Image:
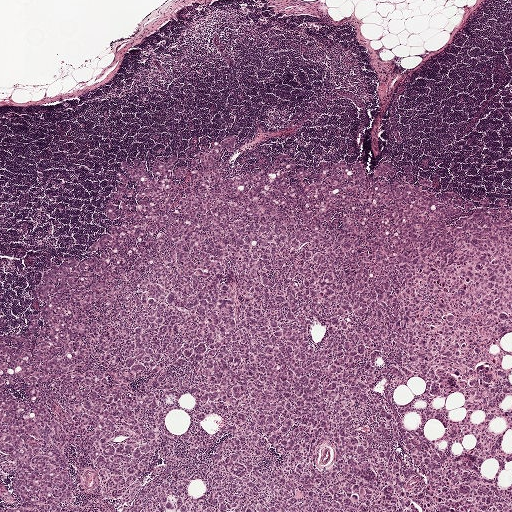
Lymph node section stained with H&E, from a whole-slide image of a breast-cancer sentinel node. Magnification about 2.5×, about 2.0 mm across the frame.
Question:
Which parts of this field are metastatic tumour? Answer with the outline of each region, in pixels.
Answer:
Tumour region outline (a closed clockwise path, crop pixels): (235, 134), (237, 165), (253, 150), (318, 169), (391, 162), (433, 193), (511, 203), (500, 346), (511, 396), (499, 409), (511, 407), (511, 461), (498, 484), (511, 484), (511, 511), (0, 511), (17, 500), (0, 453), (0, 335), (27, 327), (44, 268), (106, 232), (126, 163), (188, 161).
Tumour covers about 60% of the frame.